Question: 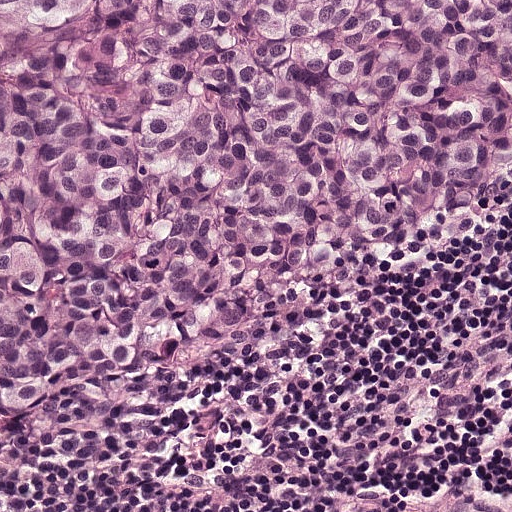
A 0.25-mm field of an H&E-stained sentinel lymph node from a breast-cancer patient (whole-slide image), shown at about 20×.
What fraction of the image area is metastatic tumour?

Choices:
 (A) about 25% to 45%
 (B) about 10% to 20%
 (C) none: no tumour is outlined
 (D) about 50% or more
 (E) about 5% or less

Answer: (D) about 50% or more
About 60% of the field is tumour.
The outlined metastatic tumour's edge, as a closed clockwise path of 8 points: (0, 0), (511, 0), (511, 159), (476, 168), (413, 230), (299, 279), (224, 330), (4, 425).